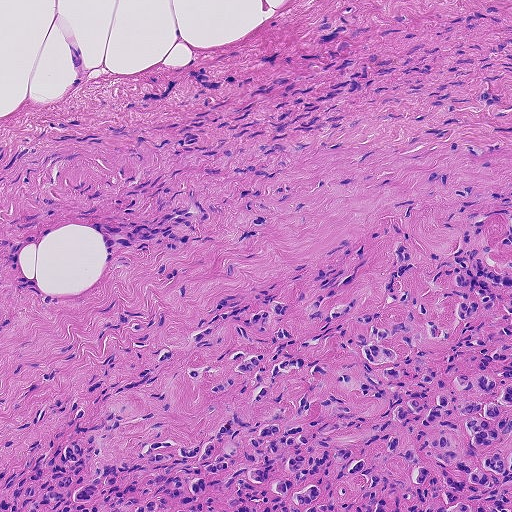
H&E-stained section of a sentinel lymph node (breast cancer), from a whole-slide image, viewed at about 10×: the field is about 0.46 mm across.
Question: Show where the tumour is in this image.
Answer: Metastatic tumour outline, simplified to 12 points and listed clockwise in crop pixels (x, y): (505, 210), (511, 511), (0, 511), (72, 436), (86, 432), (117, 463), (155, 440), (199, 433), (206, 406), (154, 353), (167, 344), (400, 230).
About 35% of the image area is annotated as tumour.